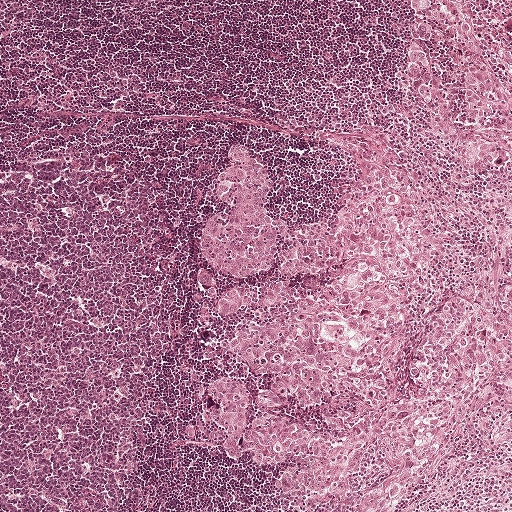
Lymph node section stained with H&E, from a whole-slide image of a breast-cancer sentinel node. Magnification about 5×, about 1 mm across the frame.
One metastatic tumour region; its boundary, reduced to 22 corners and listed clockwise: (404, 0), (511, 0), (511, 365), (466, 387), (411, 511), (291, 511), (259, 470), (185, 432), (207, 365), (195, 327), (198, 231), (218, 209), (211, 174), (233, 138), (251, 144), (279, 206), (294, 215), (324, 216), (353, 179), (359, 130), (438, 170), (408, 73).
The annotated tumour makes up about 40% of the crop.